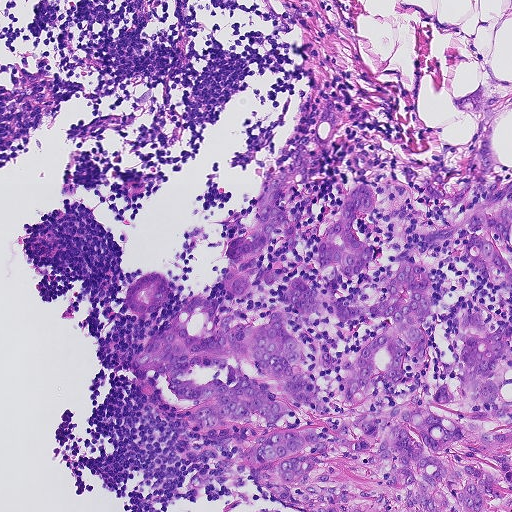
A 0.46-mm field of an H&E-stained sentinel lymph node from a breast-cancer patient (whole-slide image), shown at about 10×.
Boundaries of two metastatic tumour regions, simplified and listed clockwise, largest first: region 1: (330, 96), (332, 136), (282, 198), (294, 222), (262, 251), (278, 278), (250, 292), (248, 324), (319, 276), (350, 193), (406, 182), (410, 202), (358, 217), (375, 254), (340, 293), (373, 302), (404, 258), (424, 266), (425, 380), (446, 384), (460, 310), (506, 310), (502, 278), (463, 258), (467, 216), (511, 202), (511, 511), (295, 511), (251, 475), (265, 423), (204, 433), (190, 417), (208, 404), (134, 374), (190, 298), (234, 309), (226, 244), (312, 148); region 2: (143, 272), (154, 272), (164, 277), (166, 288), (164, 299), (158, 308), (150, 314), (138, 315), (128, 310), (125, 298), (127, 288).
About 30% of this field is tumour.